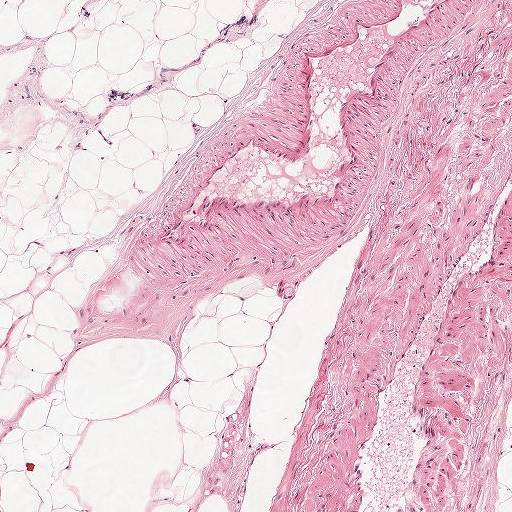
H&E-stained section of a sentinel lymph node (breast cancer), from a whole-slide image, viewed at about 5×: the field is about 1 mm across.